Image:
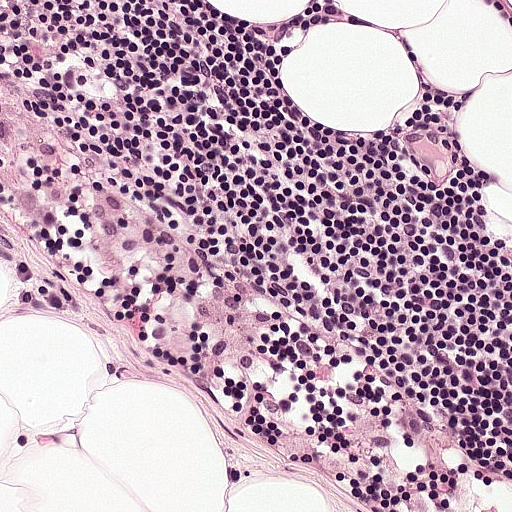
This is a crop of a whole-slide image: an H&E-stained breast-cancer sentinel lymph node section at roughly 20× magnification (the crop spans about 0.25 mm).
Question:
Is there metastatic carcinoma in this field?
Answer:
No. No metastatic tumour is outlined in this field.